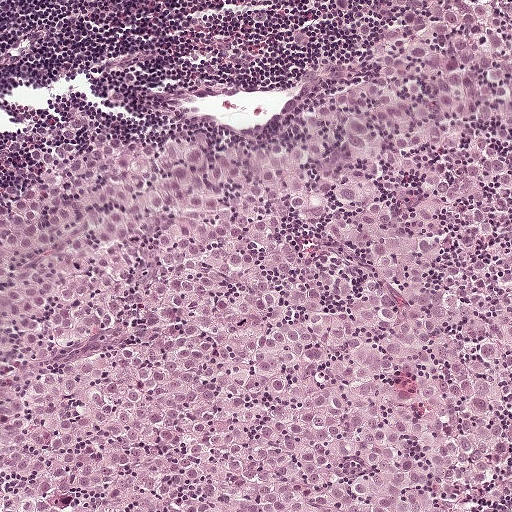
Lymph node section stained with H&E, from a whole-slide image of a breast-cancer sentinel node. Magnification about 10×, about 0.5 mm across the frame.
This field holds annotated metastatic tumour.
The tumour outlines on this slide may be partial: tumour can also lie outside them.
The outlined metastatic tumour's edge, as a closed clockwise path of 9 points: (511, 0), (511, 511), (0, 511), (0, 173), (78, 131), (153, 150), (244, 134), (334, 63), (380, 2).
About 80% of the image area is annotated as tumour.